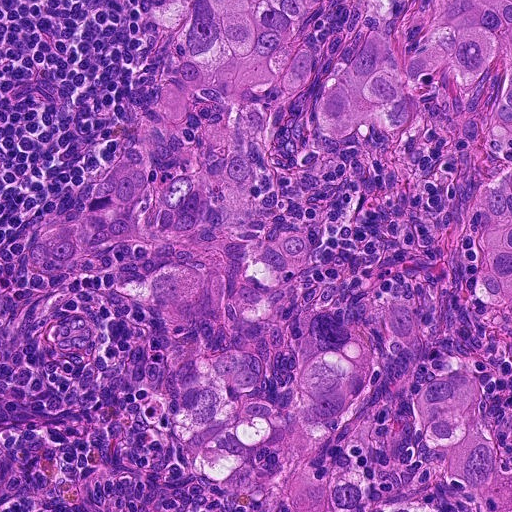
A 0.23-mm field of an H&E-stained sentinel lymph node from a breast-cancer patient (whole-slide image), shown at about 20×.
Question: Is there metastatic carcinoma in this field?
Answer: Yes.
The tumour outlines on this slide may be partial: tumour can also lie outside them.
Boundaries of three metastatic tumour regions, simplified and listed clockwise, largest first: region 1: (327, 0), (314, 70), (262, 123), (257, 174), (308, 232), (300, 301), (420, 309), (421, 358), (388, 400), (370, 497), (443, 511), (253, 511), (222, 496), (147, 428), (150, 352), (135, 304), (24, 252), (150, 90), (180, 22), (156, 26), (139, 7); region 2: (354, 0), (511, 0), (511, 327), (468, 288), (467, 213), (488, 158), (487, 108), (500, 64), (460, 93), (432, 84), (408, 128), (339, 143), (316, 133), (314, 108), (354, 24); region 3: (451, 370), (476, 370), (511, 460), (511, 511), (487, 511), (476, 499), (452, 488), (432, 472), (422, 450), (411, 398), (426, 376).
About 55% of the image area is annotated as tumour.